Image:
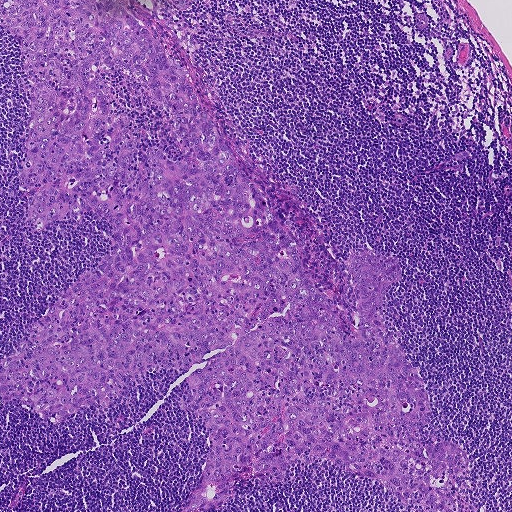
Lymph node section stained with H&E, from a whole-slide image of a breast-cancer sentinel node. Magnification about 5×, about 0.93 mm across the frame.
Question:
Does this lymph node field contain metastatic tumour?
Answer:
Yes.
Tumour region outline (a closed clockwise path, crop pixels): (0, 0), (113, 0), (325, 250), (397, 256), (385, 315), (431, 415), (411, 439), (468, 452), (468, 511), (316, 459), (176, 511), (209, 440), (173, 364), (61, 426), (3, 406), (0, 357), (113, 235), (90, 211), (22, 223), (32, 85).
About 45% of this field is tumour.